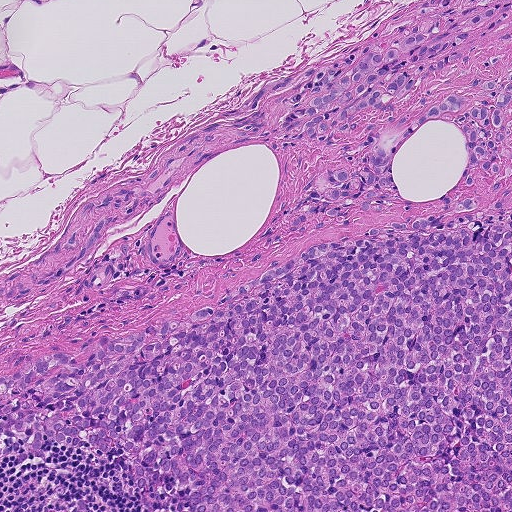
Lymph node section stained with H&E, from a whole-slide image of a breast-cancer sentinel node. Magnification about 10×, about 0.46 mm across the frame.
Metastatic tumour outline, simplified to 23 points and listed clockwise in crop pixels (x, y): (511, 0), (424, 84), (511, 68), (511, 511), (188, 511), (167, 476), (136, 495), (122, 450), (88, 445), (0, 459), (0, 416), (26, 403), (0, 378), (449, 213), (468, 146), (434, 120), (389, 164), (385, 214), (294, 232), (348, 154), (298, 141), (296, 115), (428, 16).
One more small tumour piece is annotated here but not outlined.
About 50% of the image area is annotated as tumour.